Question: 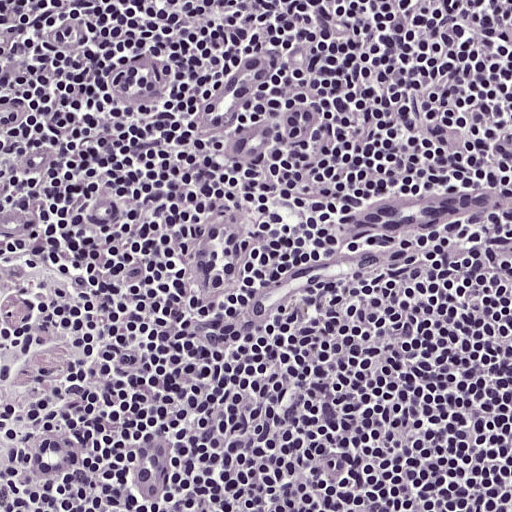
Which magnification is this H&E lymph node field most likely shown at?

Choices:
 (A) about 2.5×
 (B) about 5×
 (C) about 40×
 (D) about 10×
 (E) about 20×

Answer: (E) about 20×
Lymph node section stained with H&E, from a whole-slide image of a breast-cancer sentinel node. Magnification about 20×, about 0.25 mm across the frame.